Question: 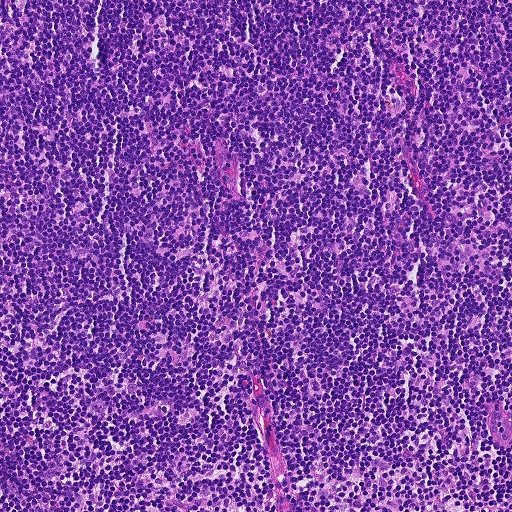
H&E-stained section of a sentinel lymph node (breast cancer), from a whole-slide image, viewed at about 10×: the field is about 0.46 mm across.
Estimate the proportion of this field that is metastatic tumour.

Choices:
 (A) none: no tumour is outlined
 (B) about 10% to 20%
 (C) about 25% to 45%
 (D) about 5% or less
 (E) about 50% or more

Answer: (A) none: no tumour is outlined
No metastatic tumour is outlined in this field.